A 0.5-mm field of an H&E-stained sentinel lymph node from a breast-cancer patient (whole-slide image), shown at about 10×.
Image:
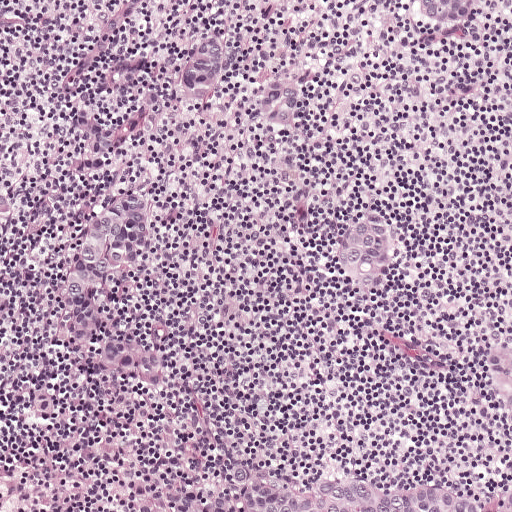
Question:
Where is the metastatic tumour in this field? Give each region's outline as (x, y) pixel points.
Answer:
The eight largest tumour regions' boundaries, simplified and listed clockwise, largest first: region 1: (293, 446), (376, 469), (504, 472), (511, 464), (511, 511), (101, 511), (133, 484), (212, 468), (242, 452); region 2: (140, 190), (150, 211), (150, 238), (142, 263), (118, 276), (107, 298), (103, 322), (81, 337), (54, 298), (52, 274), (62, 247), (75, 224), (92, 207), (113, 194); region 3: (370, 206), (404, 236), (406, 261), (399, 286), (381, 300), (359, 296), (340, 283), (324, 264), (328, 238), (345, 219); region 4: (126, 329), (162, 344), (182, 359), (173, 380), (121, 381), (94, 376), (85, 355), (100, 335); region 5: (203, 21), (228, 37), (234, 60), (231, 86), (213, 105), (190, 107), (173, 91), (178, 66), (186, 42); region 6: (486, 322), (510, 326), (511, 440), (493, 419), (471, 371), (471, 343); region 7: (279, 71), (304, 71), (312, 90), (305, 115), (289, 135), (261, 133), (248, 114), (255, 86); region 8: (488, 0), (483, 20), (461, 35), (435, 37), (415, 24), (408, 1).
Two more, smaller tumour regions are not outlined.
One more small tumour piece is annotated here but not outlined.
About 20% of the image area is annotated as tumour.